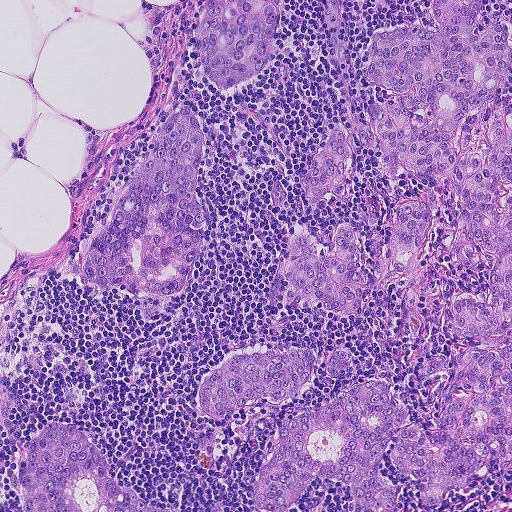
This is a crop of a whole-slide image: an H&E-stained breast-cancer sentinel lymph node section at roughly 10× magnification (the crop spans about 0.46 mm).
Boundaries of seven metastatic tumour regions, simplified and listed clockwise, largest first: region 1: (484, 0), (475, 31), (511, 28), (492, 92), (511, 115), (511, 469), (491, 460), (425, 506), (393, 434), (379, 476), (404, 484), (401, 511), (354, 511), (324, 480), (264, 511), (250, 495), (279, 422), (384, 380), (426, 431), (422, 364), (476, 343), (444, 306), (488, 302), (497, 257), (453, 256), (447, 177), (398, 160), (394, 178), (354, 133), (346, 194), (304, 199), (333, 126), (394, 102), (364, 74), (370, 40), (434, 27), (430, 5); region 2: (186, 103), (203, 142), (196, 186), (206, 214), (192, 273), (155, 318), (140, 318), (133, 304), (142, 292), (82, 284), (75, 271), (80, 256), (152, 150), (162, 122); region 3: (52, 422), (73, 424), (103, 456), (108, 476), (128, 486), (151, 507), (175, 511), (24, 511), (16, 485), (24, 453), (42, 427); region 4: (341, 222), (352, 225), (366, 280), (362, 312), (355, 320), (324, 311), (291, 307), (282, 287), (280, 298), (270, 304), (289, 230), (300, 226), (330, 252), (334, 230); region 5: (299, 345), (313, 350), (318, 364), (306, 390), (294, 400), (278, 405), (249, 402), (228, 422), (212, 420), (202, 410), (196, 396), (199, 380), (237, 352); region 6: (279, 0), (277, 26), (263, 69), (255, 77), (224, 89), (213, 87), (194, 45), (197, 22), (208, 2); region 7: (420, 198), (427, 206), (429, 217), (418, 247), (418, 258), (424, 267), (424, 278), (418, 288), (408, 290), (394, 274), (388, 253), (390, 242), (398, 221), (395, 216), (400, 206), (409, 200).
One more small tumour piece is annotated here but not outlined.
The annotated tumour makes up about 40% of the crop.